Image:
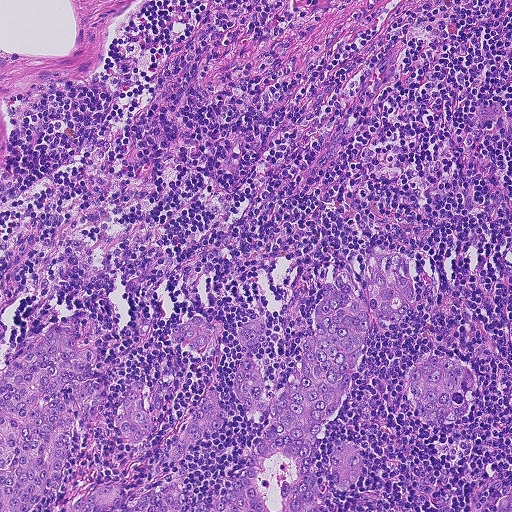
A 0.46-mm field of an H&E-stained sentinel lymph node from a breast-cancer patient (whole-slide image), shown at about 10×.
Question:
Which parts of this field are metastatic tumour?
Answer:
Outlines of the eight largest metastatic tumour regions, each a closed clockwise path in crop pixels (x, y), largest first: region 1: (397, 251), (414, 285), (413, 305), (401, 322), (372, 318), (314, 460), (321, 511), (205, 511), (275, 421), (262, 426), (233, 387), (243, 322), (264, 318), (252, 354), (272, 398), (316, 334), (312, 316), (324, 283), (334, 285), (339, 272), (358, 292), (368, 259); region 2: (63, 316), (70, 316), (75, 330), (70, 344), (94, 354), (92, 368), (104, 391), (104, 412), (92, 430), (79, 427), (74, 418), (66, 433), (70, 439), (59, 486), (32, 508), (0, 511), (0, 374), (47, 329); region 3: (434, 356), (454, 359), (471, 372), (476, 381), (476, 392), (468, 412), (462, 421), (441, 425), (420, 421), (413, 414), (406, 384), (407, 373), (415, 364), (424, 358); region 4: (212, 382), (224, 423), (219, 431), (200, 440), (192, 446), (179, 462), (168, 462), (164, 454), (192, 416); region 5: (134, 380), (144, 380), (145, 411), (153, 417), (153, 426), (150, 436), (132, 446), (125, 440), (114, 424), (115, 414); region 6: (193, 314), (212, 320), (222, 320), (222, 330), (218, 340), (204, 354), (194, 354), (171, 340), (169, 330), (175, 322); region 7: (337, 441), (348, 442), (356, 448), (362, 456), (362, 467), (359, 477), (347, 493), (337, 491), (331, 482), (331, 450); region 8: (184, 473), (184, 497), (179, 511), (125, 511), (148, 493).
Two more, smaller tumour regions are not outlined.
Tumour covers about 20% of the frame.